Question: 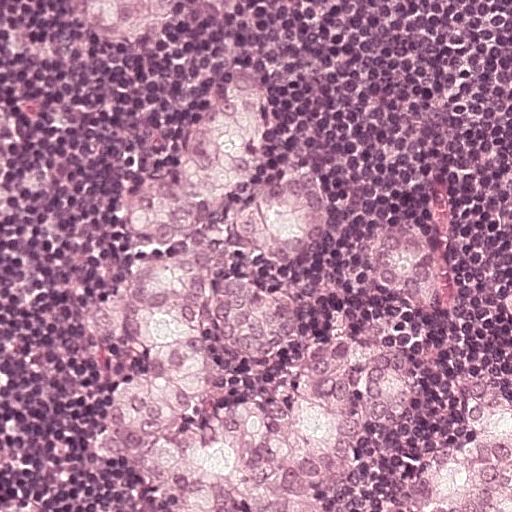
H&E-stained section of a sentinel lymph node (breast cancer), from a whole-slide image, viewed at about 20×: the field is about 0.25 mm across.
About how much of this crop is taken up by metastatic carcinoma?

Choices:
 (A) about 25% to 45%
 (B) about 50% or more
 (C) about 10% to 20%
 (D) about 5% or less
 (E) none: no tumour is outlined

Answer: (A) about 25% to 45%
About 45% of the field is tumour.
Outlines of four tumour regions, largest first (closed clockwise paths, crop pixels): region 1: (228, 56), (262, 63), (276, 81), (278, 172), (330, 179), (342, 194), (344, 238), (314, 292), (318, 334), (344, 334), (408, 208), (434, 220), (437, 299), (408, 331), (416, 413), (290, 511), (131, 511), (82, 488), (82, 413), (100, 363), (80, 320), (123, 247), (137, 188); region 2: (471, 374), (498, 379), (511, 390), (511, 511), (421, 511), (423, 476), (434, 460), (468, 442); region 3: (170, 0), (132, 46), (116, 46), (110, 42), (100, 42), (100, 40), (84, 36), (66, 20), (66, 2); region 4: (510, 279), (511, 279), (511, 344), (505, 342), (498, 338), (496, 336), (496, 313), (498, 306), (498, 299), (500, 294), (505, 290).